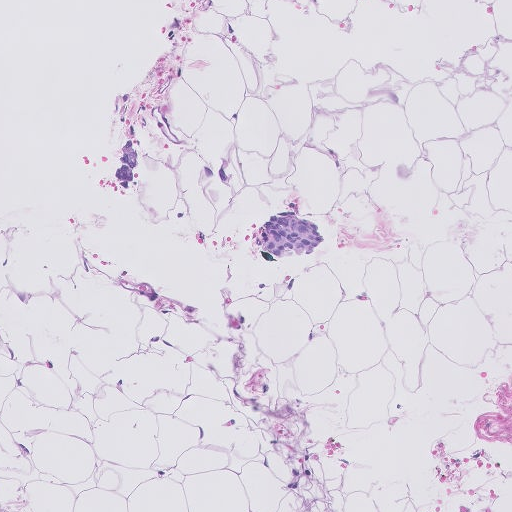
This is a crop of a whole-slide image: an H&E-stained breast-cancer sentinel lymph node section at roughly 10× magnification (the crop spans about 0.51 mm).
Outlines of two tumour regions, largest first (closed clockwise paths, crop pixels): region 1: (295, 201), (322, 220), (337, 251), (270, 262), (246, 241), (269, 204); region 2: (123, 122), (149, 131), (137, 195), (104, 189).
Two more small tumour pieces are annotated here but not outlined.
Under 5% of the image area is annotated as tumour.